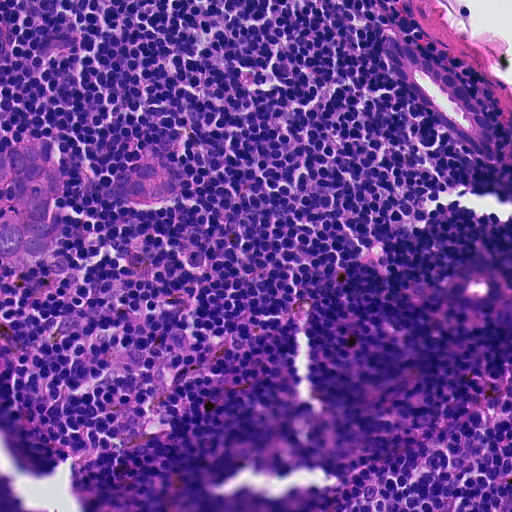
Lymph node section stained with H&E, from a whole-slide image of a breast-cancer sentinel node. Magnification about 20×, about 0.23 mm across the frame.
Two metastatic tumour regions, each outlined as a closed clockwise path in crop pixels (x, y), largest first: region 1: (44, 131), (62, 142), (67, 160), (65, 200), (54, 216), (52, 256), (35, 267), (15, 268), (0, 265), (0, 149), (23, 133); region 2: (396, 32), (428, 47), (463, 78), (496, 120), (497, 165), (459, 146), (412, 105), (380, 60), (384, 36).
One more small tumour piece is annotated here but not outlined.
Tumour covers about 5% of the frame.